Lymph node section stained with H&E, from a whole-slide image of a breast-cancer sentinel node. Magnification about 20×, about 0.25 mm across the frame.
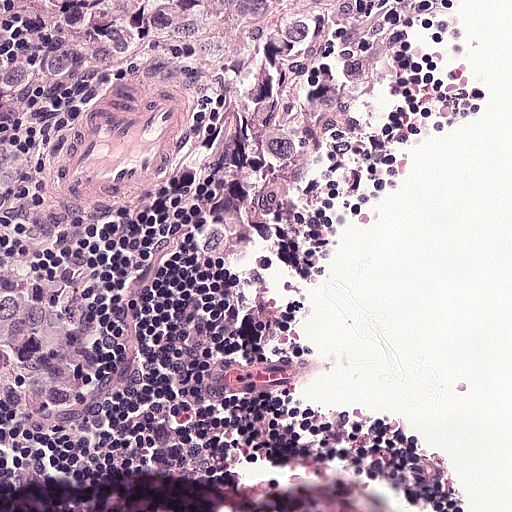
One metastatic tumour region; its boundary, reduced to 15 corners and listed clockwise: (0, 0), (405, 0), (370, 90), (288, 184), (242, 262), (202, 261), (204, 220), (190, 181), (110, 202), (74, 226), (73, 268), (126, 333), (135, 374), (68, 424), (0, 424).
About 35% of the image area is annotated as tumour.